Question: 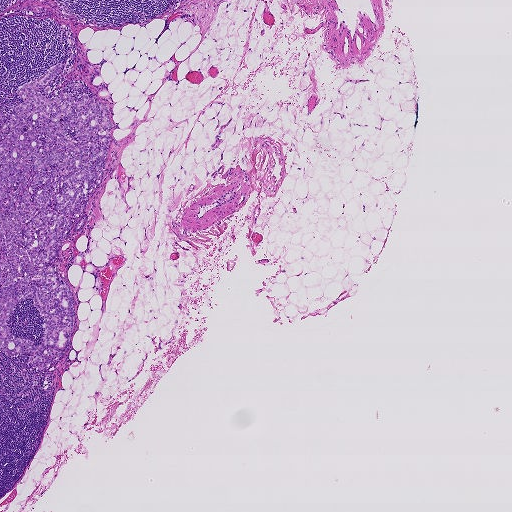
A 1.9-mm field of an H&E-stained sentinel lymph node from a breast-cancer patient (whole-slide image), shown at about 2.5×.
About how much of this crop is taken up by metastatic carcinoma?

Choices:
 (A) about 10% to 20%
 (B) about 25% to 45%
 (C) about 50% or more
 (D) about 5% or less
 (E) none: no tumour is outlined

Answer: (A) about 10% to 20%
About 10% of the field is tumour.
Two metastatic tumour regions, each outlined as a closed clockwise path in crop pixels (x, y), largest first: region 1: (62, 62), (42, 95), (83, 92), (99, 98), (114, 124), (103, 180), (84, 207), (82, 230), (72, 228), (47, 264), (65, 266), (75, 326), (55, 371), (32, 370), (27, 362), (32, 356), (13, 358), (1, 351), (0, 104), (7, 116), (9, 102), (25, 101), (17, 87); region 2: (88, 248), (89, 259), (91, 263), (95, 266), (100, 267), (104, 265), (107, 263), (98, 272), (102, 281), (102, 291), (100, 295), (94, 294), (92, 287), (94, 286), (95, 277), (87, 272), (83, 272), (78, 265), (73, 264), (73, 259), (78, 251), (81, 253), (86, 253).
Region 1 encloses a non-tumour hole of about 5% of its area.